Question: 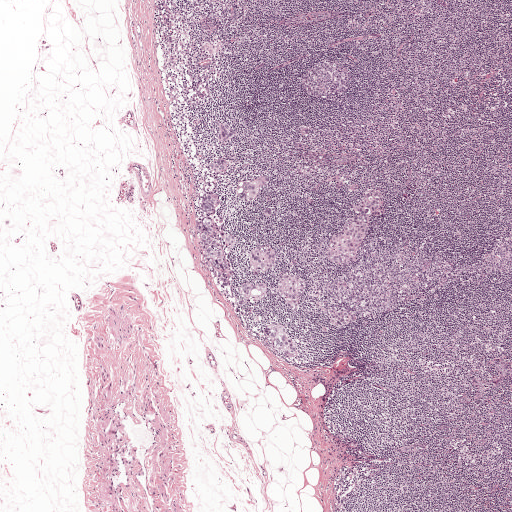
H&E-stained section of a sentinel lymph node (breast cancer), from a whole-slide image, viewed at about 2.5×: the field is about 2.0 mm across.
Roughly what share of this field is metastatic tumour?

Choices:
 (A) none: no tumour is outlined
 (B) about 10% to 20%
 (C) about 5% or less
 (D) about 25% to 45%
 (E) about 50% or more

Answer: (C) about 5% or less
The eight largest tumour regions' boundaries, simplified and listed clockwise, largest first: region 1: (208, 192), (216, 192), (221, 195), (223, 201), (218, 213), (223, 218), (224, 228), (236, 238), (236, 242), (233, 247), (223, 246), (225, 254), (233, 272), (230, 286), (227, 287), (218, 285), (203, 265), (197, 234), (199, 221), (204, 217), (205, 214), (198, 214), (197, 211), (204, 194); region 2: (367, 189), (379, 191), (383, 195), (383, 211), (369, 218), (367, 232), (351, 261), (344, 264), (337, 264), (331, 260), (327, 252), (329, 242), (332, 236), (341, 231), (346, 219), (357, 215), (350, 209), (350, 206), (362, 200), (365, 190); region 3: (273, 321), (283, 323), (288, 327), (296, 342), (298, 356), (293, 358), (276, 350), (264, 342), (261, 336), (261, 328), (264, 325); region 4: (284, 274), (290, 274), (306, 280), (307, 287), (300, 299), (297, 313), (288, 312), (284, 302), (274, 291), (277, 280); region 5: (263, 281), (269, 283), (269, 289), (265, 299), (262, 302), (244, 306), (240, 315), (237, 315), (234, 310), (236, 303), (241, 299), (238, 288), (243, 282), (254, 283); region 6: (263, 175), (271, 175), (269, 184), (260, 188), (253, 200), (248, 202), (240, 201), (234, 192), (234, 188), (238, 180), (252, 180); region 7: (259, 245), (274, 250), (275, 254), (271, 267), (262, 273), (253, 272), (249, 257), (251, 250); region 8: (331, 306), (346, 308), (358, 314), (357, 320), (349, 327), (339, 328), (329, 325), (331, 331), (324, 332), (321, 330), (321, 328), (327, 326), (326, 322), (331, 317), (328, 309).
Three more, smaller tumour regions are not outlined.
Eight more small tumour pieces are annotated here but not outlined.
About 5% of the field is tumour.